H&E-stained section of a sentinel lymph node (breast cancer), from a whole-slide image, viewed at about 2.5×: the field is about 2.0 mm across.
Question: 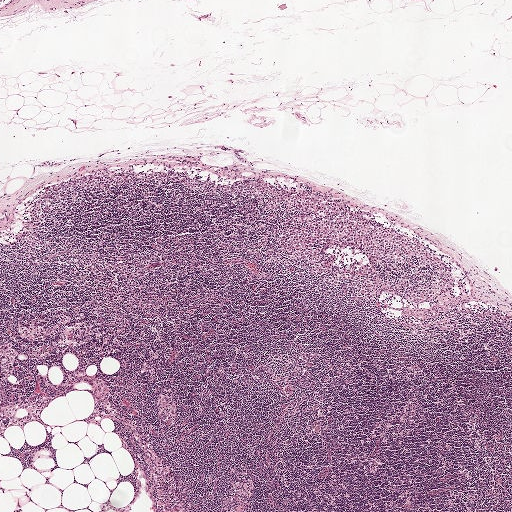
What fraction of the image area is metastatic tumour?

Choices:
 (A) none: no tumour is outlined
 (B) about 10% to 20%
 (C) about 50% or more
 (D) about 25% to 45%
 (E) about 5% or less

Answer: (B) about 10% to 20%
Tumour region outline (a closed clockwise path, crop pixels): (170, 161), (227, 179), (297, 184), (422, 233), (450, 267), (457, 296), (441, 305), (374, 300), (226, 253), (210, 242), (203, 223), (244, 217), (217, 200), (93, 194), (64, 202), (37, 222), (14, 218), (25, 190), (49, 181).
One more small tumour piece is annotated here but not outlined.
About 10% of the field is tumour.